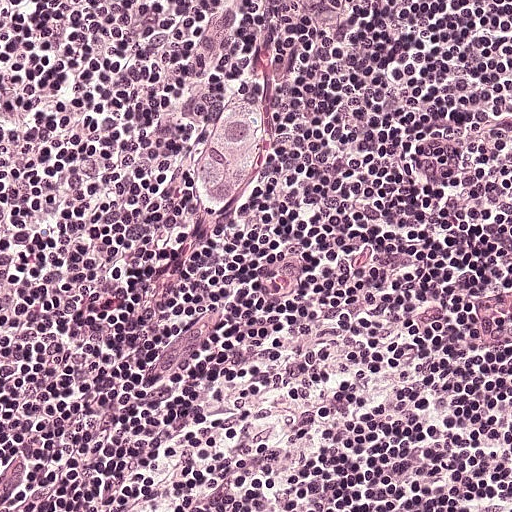
A 0.25-mm field of an H&E-stained sentinel lymph node from a breast-cancer patient (whole-slide image), shown at about 20×.
Boundaries of two metastatic tumour regions, simplified and listed clockwise, largest first: region 1: (236, 93), (269, 102), (276, 120), (276, 135), (270, 160), (256, 186), (238, 208), (219, 218), (196, 212), (188, 198), (186, 181), (214, 110), (219, 102); region 2: (290, 0), (348, 0), (344, 10), (342, 10), (314, 10), (304, 10), (302, 8), (290, 6).
About 5% of the image area is annotated as tumour.